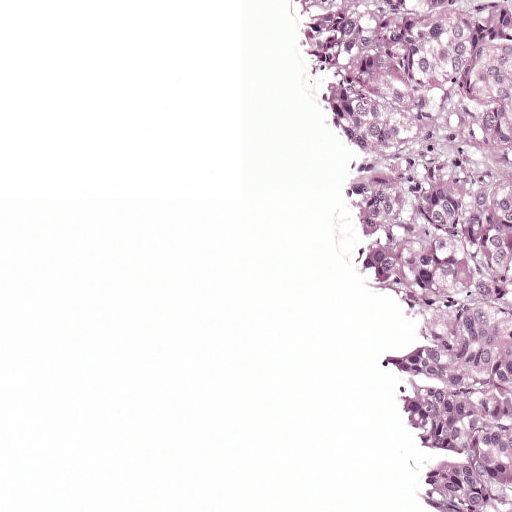
Lymph node section stained with H&E, from a whole-slide image of a breast-cancer sentinel node. Magnification about 10×, about 0.5 mm across the frame.
The outlined metastatic tumour's edge, as a closed clockwise path of 8 points: (290, 0), (511, 0), (511, 511), (440, 511), (386, 362), (398, 314), (365, 275), (336, 125).
About 30% of this field is tumour.